This is a crop of a whole-slide image: an H&E-stained breast-cancer sentinel lymph node section at roughly 20× magnification (the crop spans about 0.25 mm).
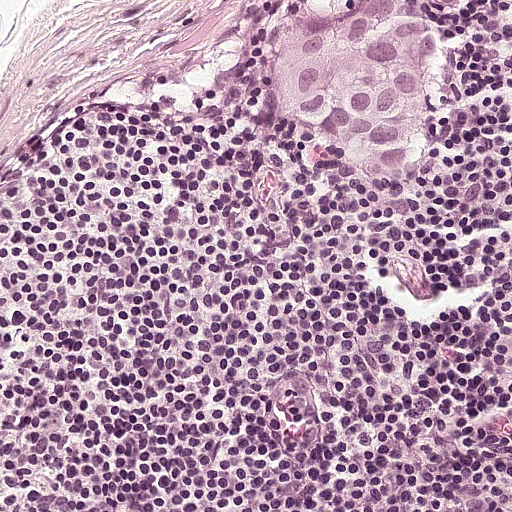
Question: Show where the tumour is in this image.
Answer: The outlined metastatic tumour's edge, as a closed clockwise path of 15 points: (360, 0), (403, 0), (430, 20), (430, 54), (414, 104), (415, 165), (408, 180), (386, 183), (366, 176), (324, 136), (302, 136), (265, 111), (268, 69), (278, 40), (302, 22).
The annotated tumour makes up about 10% of the crop.